This is a crop of a whole-slide image: an H&E-stained breast-cancer sentinel lymph node section at roughly 10× magnification (the crop spans about 0.5 mm).
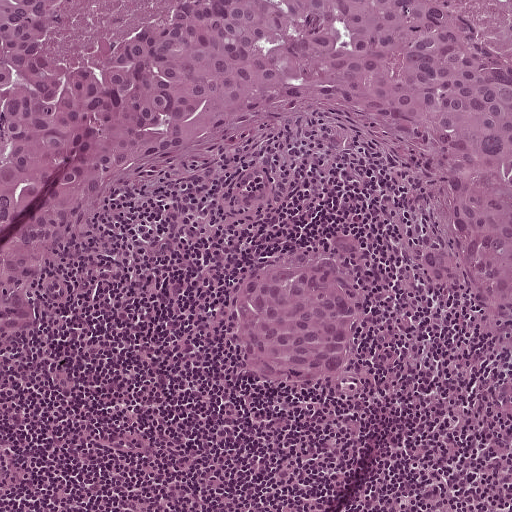
Outlines of two tumour regions, largest first (closed clockwise paths, crop pixels): region 1: (0, 0), (511, 0), (511, 407), (502, 404), (507, 368), (473, 306), (438, 292), (422, 264), (425, 190), (406, 158), (378, 131), (342, 118), (148, 167), (116, 188), (71, 250), (46, 320), (14, 342), (0, 336); region 2: (329, 232), (358, 240), (369, 262), (367, 299), (346, 372), (271, 386), (240, 363), (230, 289), (259, 265).
Tumour covers about 45% of the frame.